Lymph node section stained with H&E, from a whole-slide image of a breast-cancer sentinel node. Magnification about 40×, about 0.13 mm across the frame.
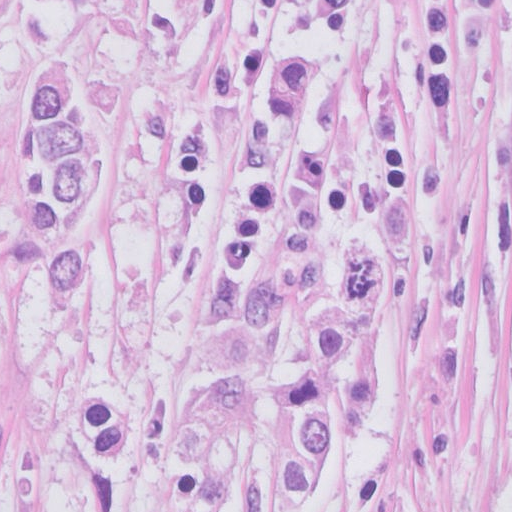
Boundaries of two metastatic tumour regions, simplified and listed clockwise, largest first: region 1: (395, 180), (427, 207), (403, 405), (283, 507), (180, 431), (203, 378), (286, 360), (343, 238); region 2: (44, 30), (106, 44), (136, 123), (136, 196), (113, 284), (49, 317), (17, 253), (4, 178), (10, 98).
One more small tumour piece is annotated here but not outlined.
The annotated tumour makes up about 25% of the crop.